Image:
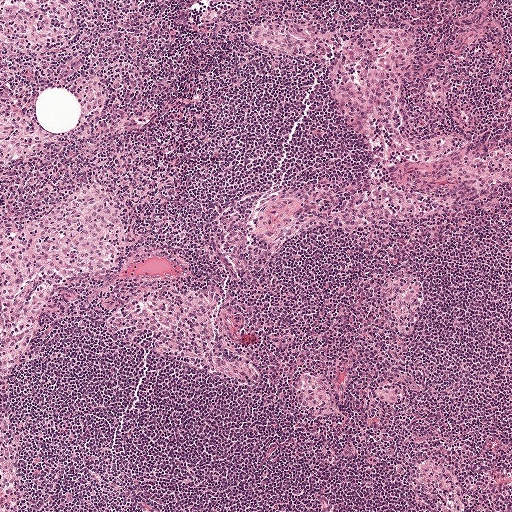
This is a crop of a whole-slide image: an H&E-stained breast-cancer sentinel lymph node section at roughly 5× magnification (the crop spans about 1 mm).
Question:
Is there metastatic carcinoma in this field?
Answer:
No: no metastatic tumour is outlined anywhere in this field.